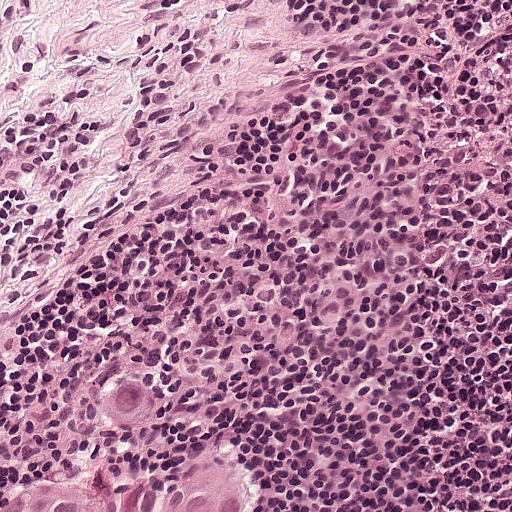
H&E-stained section of a sentinel lymph node (breast cancer), from a whole-slide image, viewed at about 20×: the field is about 0.25 mm across.
Metastatic tumour is annotated in this field.
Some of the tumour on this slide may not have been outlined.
The outlined metastatic tumour's edge, as a closed clockwise path of 16 points: (122, 375), (160, 380), (155, 381), (176, 406), (178, 436), (168, 461), (190, 470), (228, 452), (241, 454), (268, 470), (268, 510), (14, 511), (26, 496), (55, 474), (102, 452), (110, 400).
The annotated tumour makes up about 5% of the crop.